Lymph node section stained with H&E, from a whole-slide image of a breast-cancer sentinel node. Magnification about 10×, about 0.5 mm across the frame.
Image:
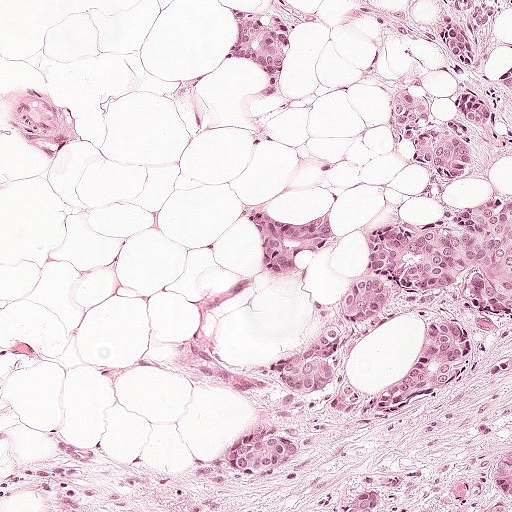
Question:
Does this lymph node field contain metastatic tumour?
Answer:
Yes.
Outlines of four tumour regions, largest first (closed clockwise paths, crop pixels): region 1: (508, 192), (511, 511), (243, 511), (238, 439), (276, 398), (271, 362), (296, 341), (309, 309), (356, 271), (367, 225), (382, 213), (431, 217); region 2: (511, 0), (511, 155), (504, 156), (491, 172), (440, 174), (419, 161), (410, 146), (390, 140), (392, 96), (405, 73), (422, 82), (438, 106), (452, 106), (450, 77), (433, 36), (431, 3); region 3: (246, 206), (254, 206), (274, 216), (304, 218), (316, 210), (328, 208), (335, 232), (323, 244), (304, 247), (302, 252), (312, 256), (295, 273), (266, 273), (263, 271), (261, 244), (250, 225), (241, 221), (242, 208); region 4: (242, 4), (264, 8), (283, 18), (283, 26), (287, 39), (284, 61), (272, 79), (249, 61), (226, 61), (235, 47), (236, 42), (236, 25), (230, 8).
Region 1 encloses a non-tumour hole of about 5% of its area.
About 30% of the image area is annotated as tumour.